A 0.13-mm field of an H&E-stained sentinel lymph node from a breast-cancer patient (whole-slide image), shown at about 40×.
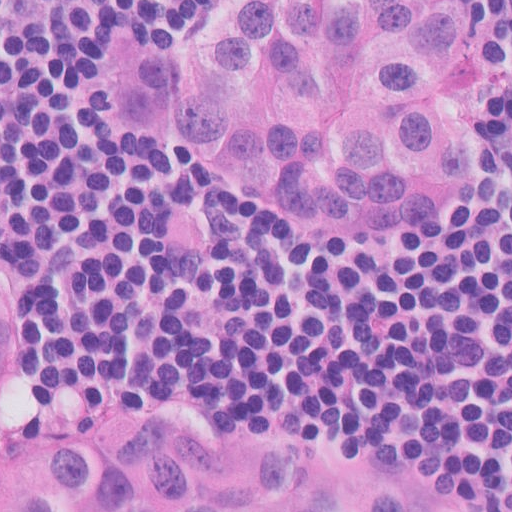
Two metastatic tumour regions, each outlined as a closed clockwise path in crop pixels (x, y), largest first: region 1: (179, 0), (511, 0), (511, 196), (326, 252), (125, 161); region 2: (0, 179), (55, 264), (446, 465), (494, 511), (0, 511).
About 60% of the image area is annotated as tumour.